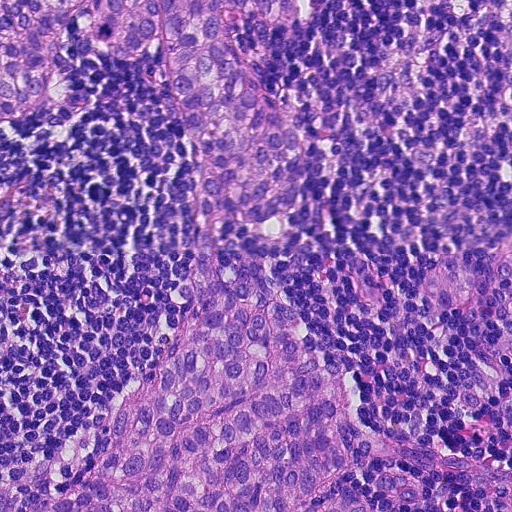
Lymph node section stained with H&E, from a whole-slide image of a breast-cancer sentinel node. Magnification about 20×, about 0.23 mm across the frame.
Tumour region outline (a closed clockwise path, crop pixels): (0, 0), (310, 0), (310, 22), (233, 30), (303, 119), (306, 158), (296, 232), (280, 250), (242, 234), (249, 254), (280, 275), (388, 442), (462, 466), (368, 461), (305, 511), (0, 511), (172, 346), (196, 274), (159, 42), (132, 66), (66, 36), (91, 86), (75, 120), (3, 122).
The annotated tumour makes up about 35% of the crop.